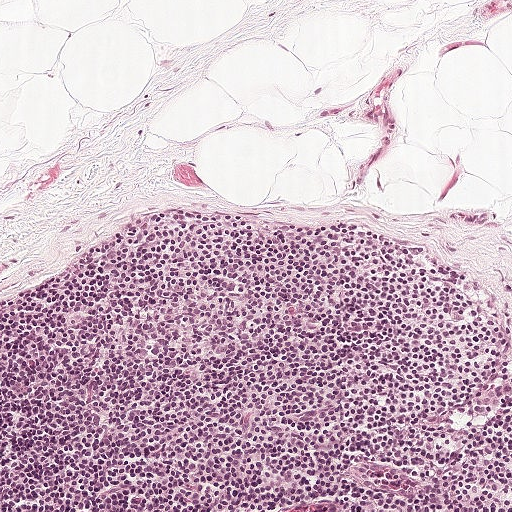
A 0.5-mm field of an H&E-stained sentinel lymph node from a breast-cancer patient (whole-slide image), shown at about 10×.
Question: Is there metastatic carcinoma in this field?
Answer: No. No metastatic tumour is outlined in this field.